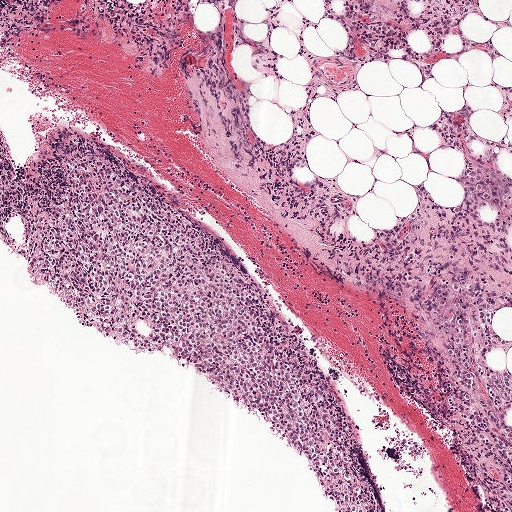
Lymph node section stained with H&E, from a whole-slide image of a breast-cancer sentinel node. Magnification about 5×, about 1 mm across the frame.
This field holds annotated metastatic tumour.
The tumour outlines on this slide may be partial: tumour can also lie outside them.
The outlined metastatic tumour's edge, as a closed clockwise path of 12 points: (54, 138), (165, 202), (273, 307), (338, 399), (345, 455), (373, 511), (344, 511), (289, 427), (259, 402), (154, 344), (98, 330), (34, 262).
About 15% of the image area is annotated as tumour.